Question: 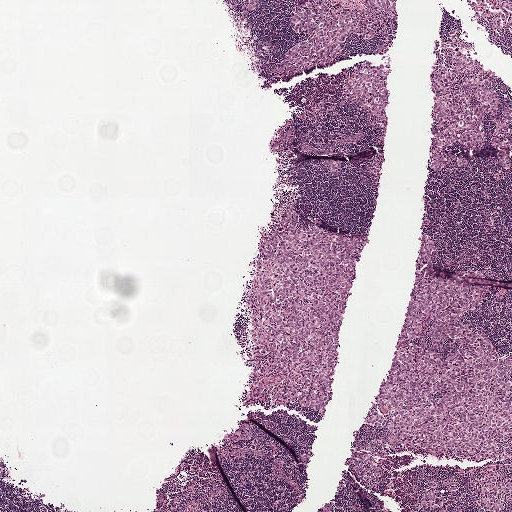
H&E-stained section of a sentinel lymph node (breast cancer), from a whole-slide image, viewed at about 2.5×: the field is about 2.0 mm across.
Roughly what share of this field is metastatic tumour?

Choices:
 (A) about 10% to 20%
 (B) none: no tumour is outlined
 (C) about 50% or more
 (D) about 5% or less
 (E) about 25% to 45%

Answer: (A) about 10% to 20%
Outlines of seven tumour regions, largest first (closed clockwise paths, crop pixels): region 1: (432, 241), (442, 263), (487, 280), (489, 298), (470, 322), (511, 350), (511, 466), (404, 458), (385, 470), (380, 493), (370, 493), (350, 469), (360, 454), (391, 437), (369, 432), (366, 422), (411, 313), (423, 243); region 2: (279, 213), (329, 240), (363, 243), (367, 248), (342, 314), (327, 415), (317, 419), (289, 409), (242, 408), (254, 374), (247, 304); region 3: (453, 30), (475, 44), (461, 53), (484, 64), (508, 89), (503, 95), (511, 102), (508, 167), (500, 165), (489, 143), (487, 112), (483, 138), (467, 151), (464, 165), (450, 161), (435, 168), (431, 165), (428, 152), (435, 92), (430, 75), (443, 51), (442, 32); region 4: (300, 0), (331, 0), (362, 10), (366, 6), (361, 0), (392, 0), (394, 11), (382, 22), (392, 25), (387, 49), (375, 51), (382, 37), (379, 33), (367, 38), (343, 33), (338, 53), (328, 60), (283, 74), (272, 71), (278, 58), (309, 35), (296, 32), (291, 23); region 5: (364, 62), (369, 62), (373, 66), (383, 65), (389, 70), (386, 80), (388, 94), (384, 107), (386, 118), (382, 122), (375, 122), (370, 119), (369, 111), (344, 98), (346, 85); region 6: (511, 475), (511, 505), (506, 506), (505, 511), (480, 511), (480, 496), (483, 491), (494, 483); region 7: (471, 0), (501, 0), (500, 4), (507, 6), (509, 11), (509, 16), (503, 23), (503, 36), (497, 34), (492, 16), (486, 15), (476, 19), (470, 8).
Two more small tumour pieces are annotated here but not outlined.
About 20% of the field is tumour.